Image:
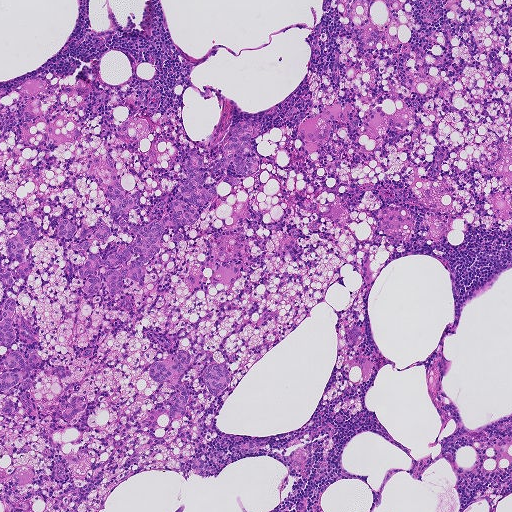
This is a crop of a whole-slide image: an H&E-stained breast-cancer sentinel lymph node section at roughly 5× magnification (the crop spans about 0.93 mm).
Question:
Which parts of this field are metastatic tumour?
Answer:
Two metastatic tumour regions, each outlined as a closed clockwise path in crop pixels (x, y), largest first: region 1: (183, 350), (189, 353), (191, 358), (190, 366), (182, 376), (182, 382), (191, 391), (191, 398), (184, 416), (178, 418), (172, 418), (168, 414), (174, 396), (173, 390), (167, 382), (156, 383), (150, 380), (148, 375), (152, 364), (164, 361), (177, 351); region 2: (222, 363), (230, 372), (225, 389), (215, 396), (209, 394), (206, 389), (203, 383), (202, 374), (205, 368), (210, 365).
One more annotated tumour region covers about 5% of the frame and lies mostly in its left half.
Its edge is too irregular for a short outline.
About 5% of the image area is annotated as tumour.